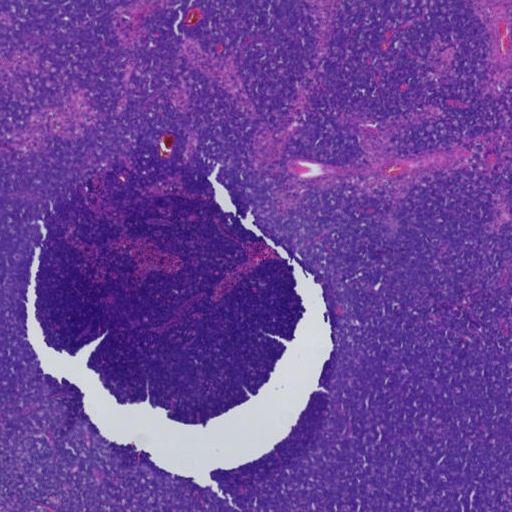
Lymph node section stained with H&E, from a whole-slide image of a breast-cancer sentinel node. Magnification about 2.5×, about 1.9 mm across the frame.